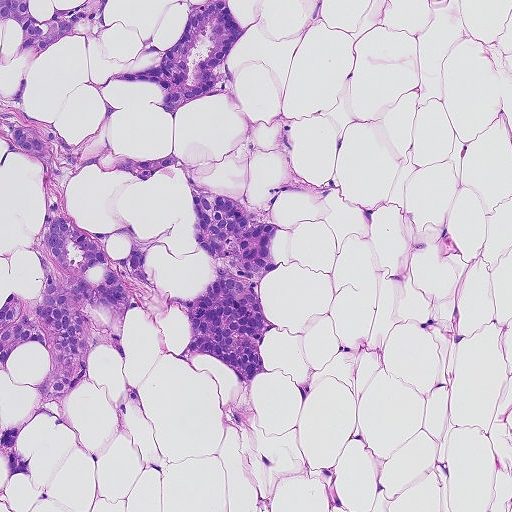
Lymph node section stained with H&E, from a whole-slide image of a breast-cancer sentinel node. Magnification about 10×, about 0.46 mm across the frame.
Outlines of four tumour regions, largest first (closed clockwise paths, crop pixels): region 1: (24, 74), (26, 115), (72, 142), (96, 130), (101, 96), (122, 109), (109, 132), (118, 156), (172, 154), (199, 184), (290, 232), (276, 232), (280, 266), (259, 286), (282, 329), (261, 344), (270, 370), (247, 386), (213, 356), (184, 361), (183, 312), (136, 308), (123, 358), (98, 347), (70, 390), (35, 396), (52, 375), (48, 351), (26, 346), (7, 370), (0, 364), (0, 305), (44, 282), (26, 245), (38, 166), (18, 148), (0, 161), (0, 96); region 2: (183, 0), (229, 0), (235, 19), (246, 33), (219, 63), (232, 73), (242, 112), (234, 102), (221, 96), (207, 99), (172, 116), (152, 102), (160, 92), (149, 85), (100, 78), (140, 70), (164, 56), (181, 34); region 3: (0, 0), (29, 0), (33, 21), (46, 16), (50, 5), (63, 8), (76, 6), (85, 0), (107, 0), (105, 33), (86, 42), (75, 34), (63, 39), (40, 54), (33, 65), (24, 54), (18, 26), (0, 18); region 4: (28, 420), (18, 430), (14, 444), (32, 468), (31, 475), (17, 478), (7, 487), (5, 502), (0, 503), (0, 441), (5, 432), (16, 423).
About 25% of this field is tumour.